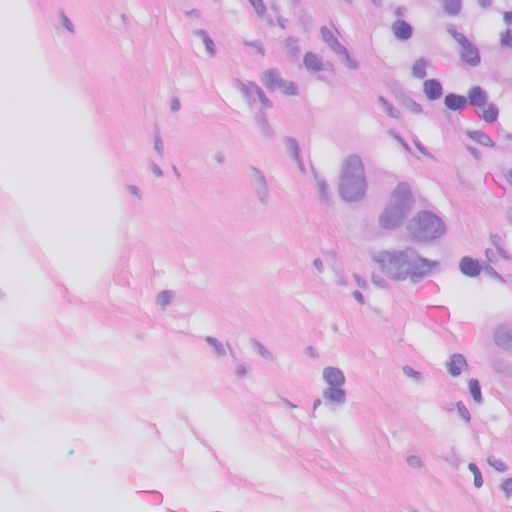
A 0.13-mm field of an H&E-stained sentinel lymph node from a breast-cancer patient (whole-slide image), shown at about 40×.
Outlines of two tumour regions, largest first (closed clockwise paths, crop pixels): region 1: (356, 134), (384, 160), (416, 175), (442, 195), (459, 219), (459, 248), (448, 273), (421, 286), (394, 287), (352, 251), (324, 198), (317, 169), (328, 140); region 2: (501, 302), (511, 303), (511, 395), (485, 381), (464, 359), (455, 331), (473, 307).
The annotated tumour makes up about 5% of the crop.